Lymph node section stained with H&E, from a whole-slide image of a breast-cancer sentinel node. Magnification about 20×, about 0.25 mm across the frame.
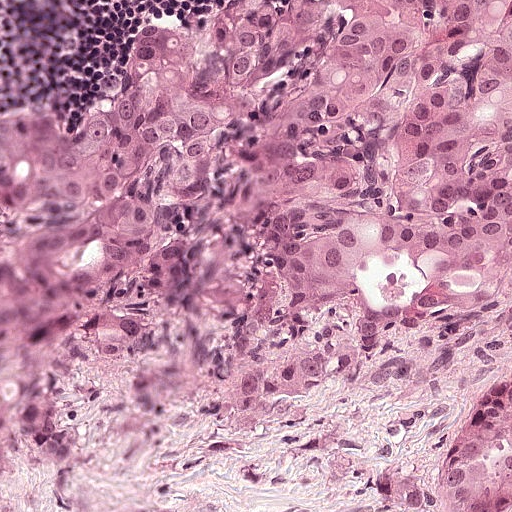
This field holds annotated metastatic tumour.
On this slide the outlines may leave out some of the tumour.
The outlined metastatic tumour's edge, as a closed clockwise path of 8 points: (511, 0), (511, 511), (123, 478), (92, 462), (71, 240), (86, 82), (106, 39), (181, 2).
About 80% of the image area is annotated as tumour.